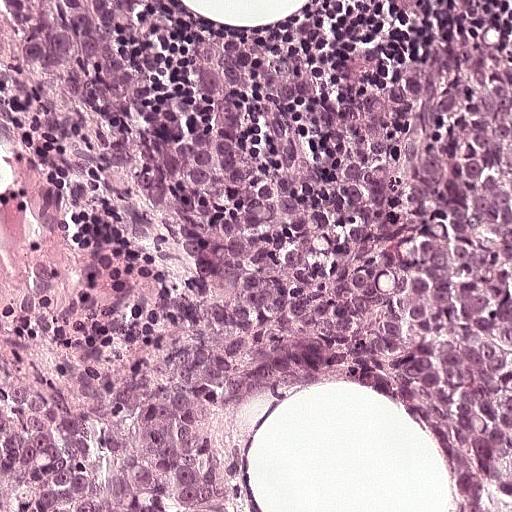
A 0.25-mm field of an H&E-stained sentinel lymph node from a breast-cancer patient (whole-slide image), shown at about 20×.
Metastatic tumour is annotated in this field.
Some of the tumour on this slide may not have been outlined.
Metastatic tumour outline, simplified to 20 points and listed clockwise in crop pixels (x, y): (0, 0), (180, 0), (194, 16), (246, 34), (309, 0), (511, 0), (511, 511), (450, 511), (443, 449), (427, 428), (354, 386), (319, 386), (261, 396), (238, 446), (242, 511), (0, 511), (0, 282), (68, 275), (74, 264), (4, 154).
The annotated tumour makes up about 90% of the crop.